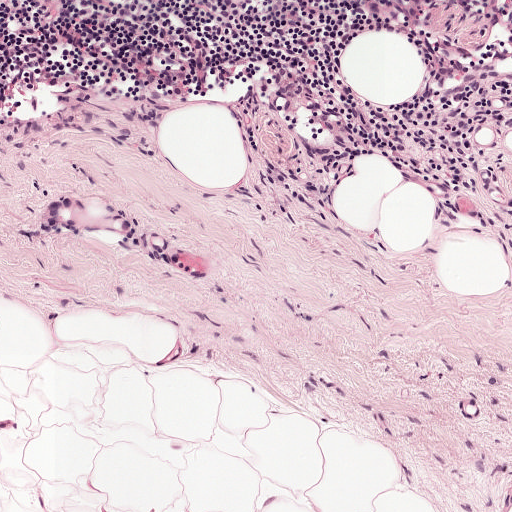
This is a crop of a whole-slide image: an H&E-stained breast-cancer sentinel lymph node section at roughly 10× magnification (the crop spans about 0.5 mm).